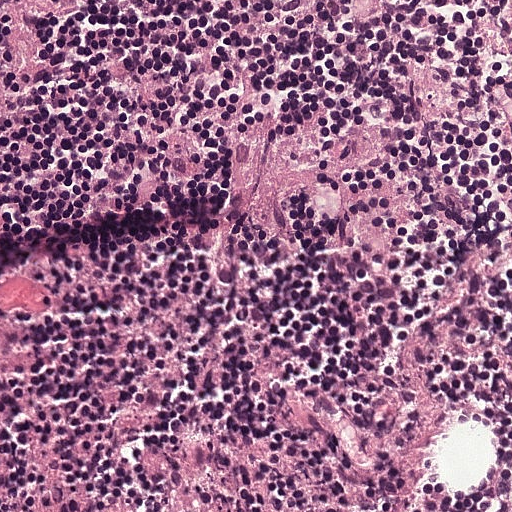
Lymph node section stained with H&E, from a whole-slide image of a breast-cancer sentinel node. Magnification about 20×, about 0.25 mm across the frame.